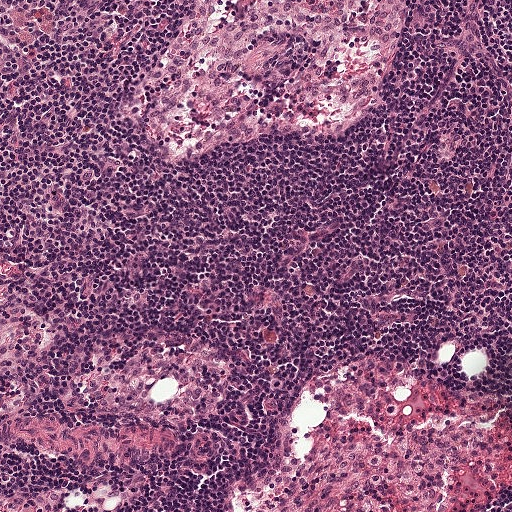
H&E-stained section of a sentinel lymph node (breast cancer), from a whole-slide image, viewed at about 10×: the field is about 0.5 mm across.
Question: Is any metastatic breast cancer visible in this crop?
Answer: No. No metastatic tumour is outlined in this field.